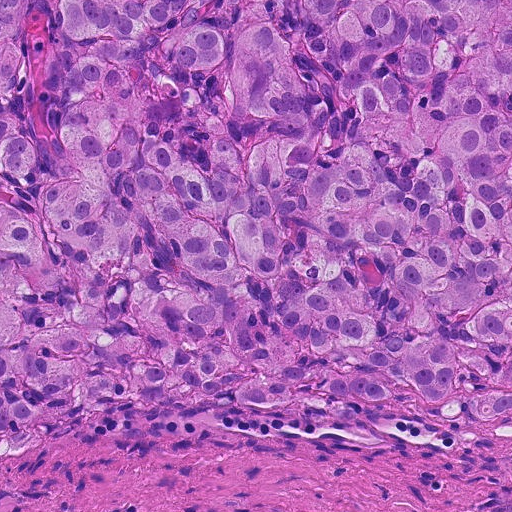
Lymph node section stained with H&E, from a whole-slide image of a breast-cancer sentinel node. Magnification about 20×, about 0.23 mm across the frame.
This field holds annotated metastatic tumour.
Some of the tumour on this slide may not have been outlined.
Tumour region outline (a closed clockwise path, crop pixels): (0, 0), (511, 0), (511, 420), (326, 403), (115, 405), (34, 422), (0, 454).
About 80% of the image area is annotated as tumour.